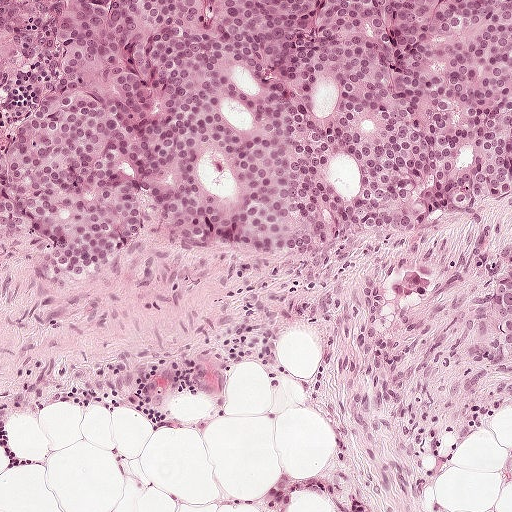
A 0.5-mm field of an H&E-stained sentinel lymph node from a breast-cancer patient (whole-slide image), shown at about 10×.
Question: Which parts of this field are metastatic tumour? Answer with the outline of each region, in pixels.
Answer: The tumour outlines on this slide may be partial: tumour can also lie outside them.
Outlines of four tumour regions, largest first (closed clockwise paths, crop pixels): region 1: (22, 0), (511, 0), (511, 203), (289, 255), (199, 245), (156, 208), (113, 260), (84, 272), (58, 273), (30, 236), (1, 234), (0, 15); region 2: (286, 472), (288, 476), (295, 480), (318, 479), (326, 488), (327, 493), (322, 495), (312, 490), (302, 490), (290, 498), (287, 511), (254, 511), (254, 505), (280, 474); region 3: (511, 268), (511, 347), (499, 352), (490, 349), (498, 318), (495, 288), (502, 271); region 4: (347, 496), (359, 496), (360, 497), (363, 497), (368, 501), (377, 511), (350, 511), (347, 506).
The annotated tumour makes up about 45% of the crop.